Lymph node section stained with H&E, from a whole-slide image of a breast-cancer sentinel node. Magnification about 5×, about 0.93 mm across the frame.
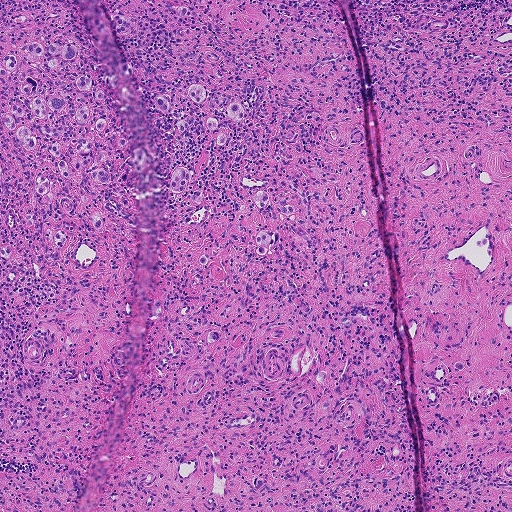
Outlines of the eight largest metastatic tumour regions, each a closed clockwise path in crop pixels (x, y), largest first: region 1: (89, 75), (104, 94), (101, 100), (88, 93), (88, 106), (110, 128), (101, 134), (89, 120), (80, 124), (76, 112), (83, 103), (67, 102), (71, 126), (61, 142), (90, 136), (93, 153), (106, 157), (100, 167), (110, 183), (99, 184), (75, 169), (72, 181), (66, 180), (56, 164), (61, 159), (50, 152), (35, 164), (1, 120), (8, 99), (26, 107), (32, 98), (20, 91), (22, 79), (35, 78), (38, 96), (45, 98), (58, 92), (76, 95), (77, 76); region 2: (35, 41), (47, 46), (55, 42), (61, 45), (67, 42), (73, 43), (77, 48), (76, 54), (72, 59), (65, 60), (59, 57), (62, 65), (58, 70), (46, 71), (27, 64), (20, 50), (23, 45); region 3: (176, 166), (188, 170), (193, 182), (192, 188), (203, 190), (203, 202), (198, 206), (193, 203), (188, 198), (191, 192), (188, 190), (187, 184), (185, 190), (179, 193), (173, 192), (169, 186), (171, 173); region 4: (265, 230), (278, 232), (280, 238), (276, 243), (270, 242), (266, 254), (262, 257), (257, 253), (258, 246), (254, 238), (258, 232); region 5: (115, 13), (127, 16), (131, 21), (131, 28), (128, 33), (120, 33), (114, 32), (110, 26), (110, 20); region 6: (192, 83), (205, 86), (206, 93), (205, 99), (200, 102), (194, 102), (189, 98), (188, 87); region 7: (50, 227), (52, 233), (64, 229), (68, 232), (68, 239), (66, 245), (60, 247), (52, 238), (49, 240), (45, 237), (44, 231); region 8: (155, 94), (161, 94), (171, 102), (171, 108), (167, 113), (160, 112), (154, 106), (152, 100).
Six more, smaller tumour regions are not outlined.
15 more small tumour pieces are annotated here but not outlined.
Tumour covers about 5% of the frame.